Lymph node section stained with H&E, from a whole-slide image of a breast-cancer sentinel node. Magnification about 2.5×, about 2.0 mm across the frame.
Image:
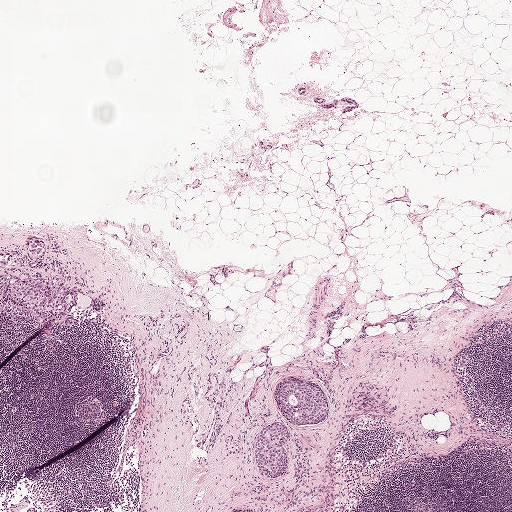
Question:
Outline the metastatic carcinoma in this image, as closed paths of (x, y) pixel coordinates.
Answer:
Six metastatic tumour regions, each outlined as a closed clockwise path in crop pixels (x, y), largest first: region 1: (38, 272), (42, 275), (41, 278), (62, 279), (64, 287), (68, 290), (66, 314), (73, 316), (72, 322), (65, 325), (61, 318), (57, 317), (62, 304), (58, 308), (50, 308), (35, 314), (24, 307), (3, 301), (0, 277), (16, 276), (22, 281), (36, 277); region 2: (284, 378), (296, 378), (309, 380), (320, 386), (325, 391), (330, 408), (329, 418), (319, 423), (298, 426), (288, 422), (279, 412), (274, 396), (275, 388); region 3: (278, 421), (284, 422), (290, 431), (288, 443), (285, 444), (290, 458), (290, 465), (287, 472), (275, 479), (264, 477), (254, 467), (253, 442), (255, 435), (268, 425); region 4: (3, 251), (22, 256), (26, 265), (13, 272), (0, 269), (0, 253); region 5: (32, 236), (42, 239), (46, 245), (45, 253), (38, 257), (32, 256), (27, 251), (26, 241); region 6: (39, 260), (43, 260), (45, 264), (49, 263), (49, 266), (49, 270), (45, 270), (42, 268), (41, 270), (36, 270), (34, 268), (30, 268), (28, 267), (28, 264), (31, 262), (36, 262).
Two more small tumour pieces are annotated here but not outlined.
Tumour covers about 5% of the frame.